Question: 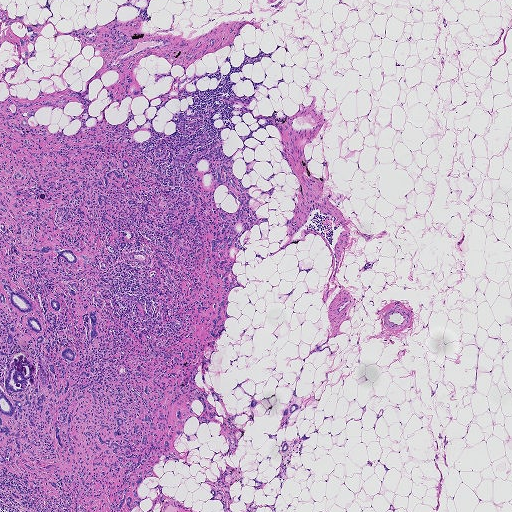
Lymph node section stained with H&E, from a whole-slide image of a breast-cancer sentinel node. Magnification about 2.5×, about 1.9 mm across the frame.
Estimate the proportion of this field that is metastatic tumour.

Choices:
 (A) about 10% to 20%
 (B) about 50% or more
 (C) about 5% or less
 (D) none: no tumour is outlined
 (E) about 25% to 45%

Answer: (A) about 10% to 20%
Outlines of four tumour regions, largest first (closed clockwise paths, crop pixels): region 1: (75, 92), (29, 125), (131, 137), (128, 181), (158, 210), (116, 211), (142, 245), (104, 244), (78, 275), (104, 302), (87, 392), (179, 351), (220, 401), (210, 423), (185, 418), (177, 461), (156, 462), (129, 511), (76, 511), (46, 475), (4, 466), (0, 103); region 2: (228, 165), (239, 190), (253, 198), (250, 199), (249, 209), (232, 228), (236, 238), (229, 256), (232, 272), (241, 286), (233, 288), (228, 294), (226, 309), (230, 317), (225, 322), (226, 332), (215, 340), (206, 364), (199, 351), (212, 338), (208, 332), (220, 284), (219, 281), (215, 289), (214, 278), (203, 276), (200, 261), (206, 243), (209, 245), (224, 222), (218, 218), (219, 207), (232, 213), (239, 209), (238, 202), (223, 185), (216, 185), (216, 166); region 3: (1, 8), (4, 9), (11, 18), (25, 14), (22, 21), (15, 20), (11, 26), (11, 29), (19, 37), (22, 36), (26, 31), (24, 24), (37, 22), (43, 26), (34, 30), (40, 33), (36, 39), (28, 44), (28, 54), (26, 60), (20, 65), (16, 70), (10, 72), (4, 76), (3, 72), (4, 68), (17, 64), (19, 58), (18, 50), (15, 44), (9, 41), (4, 41), (0, 46); region 4: (119, 22), (122, 23), (119, 29), (133, 36), (133, 45), (104, 52), (101, 49), (103, 44), (101, 40), (98, 39), (92, 43), (72, 34), (71, 32), (80, 30), (91, 29), (98, 34), (106, 32), (111, 25).
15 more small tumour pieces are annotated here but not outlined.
About 20% of the field is tumour.